A 0.5-mm field of an H&E-stained sentinel lymph node from a breast-cancer patient (whole-slide image), shown at about 10×.
Image:
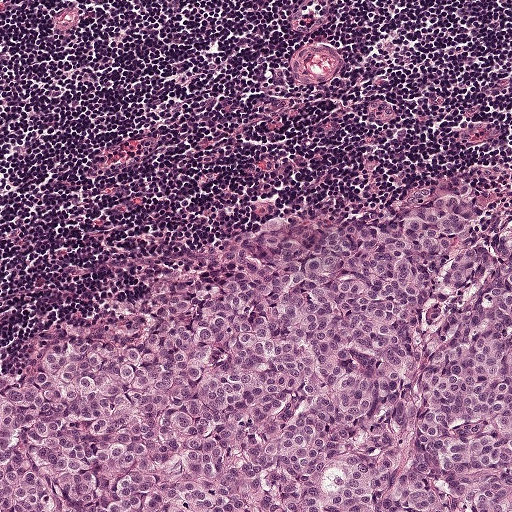
Question:
Where is the metastatic tumour in this field?
Answer:
Tumour region outline (a closed clockwise path, crop pixels): (510, 163), (511, 511), (0, 511), (0, 366), (28, 342), (172, 252), (244, 222).
About 55% of this field is tumour.